Question: 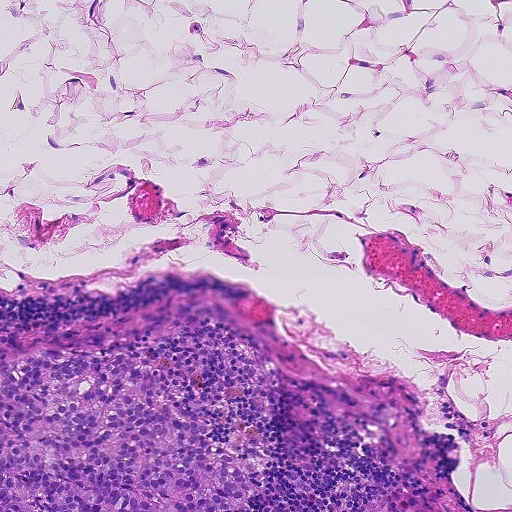
H&E-stained section of a sentinel lymph node (breast cancer), from a whole-slide image, viewed at about 10×: the field is about 0.46 mm across.
What fraction of the image area is metastatic tumour?

Choices:
 (A) about 25% to 45%
 (B) about 5% or less
 (C) about 10% to 20%
 (D) none: no tumour is outlined
 (E) about 50% or more

Answer: (C) about 10% to 20%
About 10% of the field is tumour.
Tumour region outline (a closed clockwise path, crop pixels): (112, 351), (159, 369), (180, 420), (200, 421), (242, 462), (250, 499), (234, 511), (0, 511), (0, 356).